H&E-stained section of a sentinel lymph node (breast cancer), from a whole-slide image, viewed at about 5×: the field is about 1 mm across.
Image:
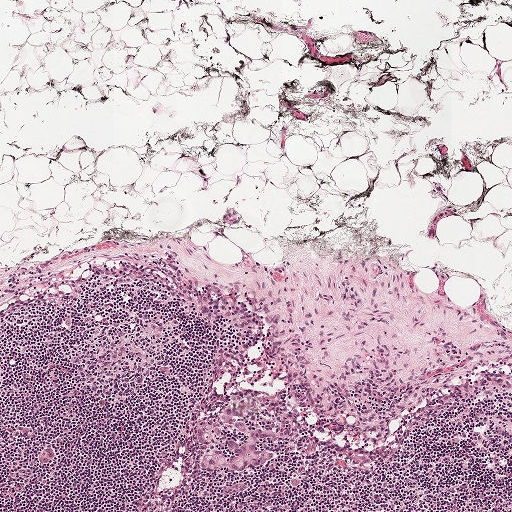
Question:
Show where the tumour is in this image.
Answer:
One metastatic tumour region; its boundary, reduced to 20 corners and listed clockwise: (244, 406), (249, 425), (262, 426), (281, 435), (275, 439), (268, 436), (261, 438), (263, 447), (277, 450), (277, 456), (266, 465), (244, 469), (228, 467), (212, 469), (201, 465), (203, 447), (194, 428), (210, 416), (219, 416), (227, 407).
Under 5% of this field is tumour.